Image:
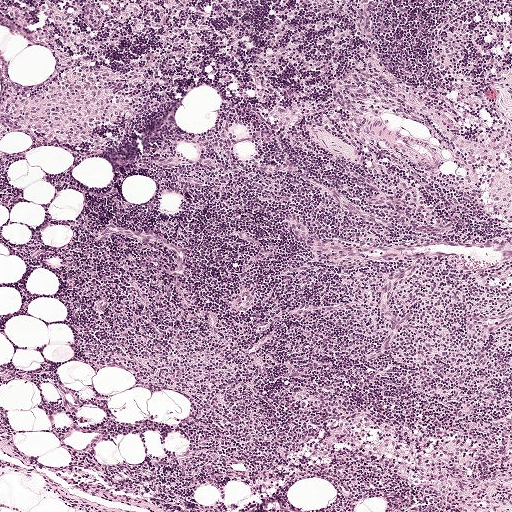
Lymph node section stained with H&E, from a whole-slide image of a breast-cancer sentinel node. Magnification about 5×, about 1 mm across the frame.
Question:
Does this lymph node field contain metastatic tumour?
Answer:
No: no metastatic tumour is outlined anywhere in this field.